Question: 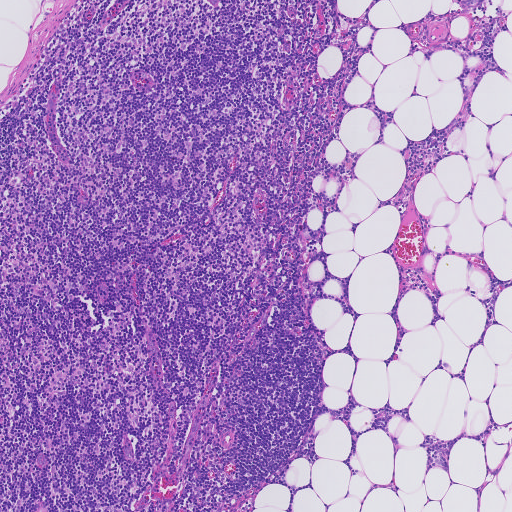
At roughly what magnification is this field shown?

Choices:
 (A) about 20×
 (B) about 2.5×
 (C) about 10×
 (D) about 5×
 (E) about 40×

Answer: (D) about 5×
H&E-stained section of a sentinel lymph node (breast cancer), from a whole-slide image, viewed at about 5×: the field is about 0.93 mm across.